Image:
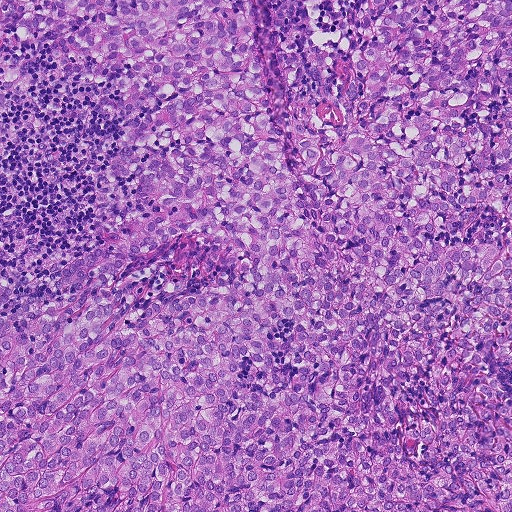
This is a crop of a whole-slide image: an H&E-stained breast-cancer sentinel lymph node section at roughly 10× magnification (the crop spans about 0.46 mm).
Question:
Outline the metastatic carcinoma in this image, as closed paths of (x, y) pixel coordinates.
Answer:
The outlined metastatic tumour's edge, as a closed clockwise path of 24 points: (0, 0), (252, 0), (289, 134), (306, 121), (339, 133), (361, 10), (511, 0), (511, 511), (0, 511), (0, 279), (6, 311), (28, 293), (46, 303), (55, 272), (130, 220), (168, 212), (132, 174), (108, 168), (132, 142), (115, 111), (125, 86), (59, 77), (42, 34), (0, 30).
Tumour covers about 85% of the frame.